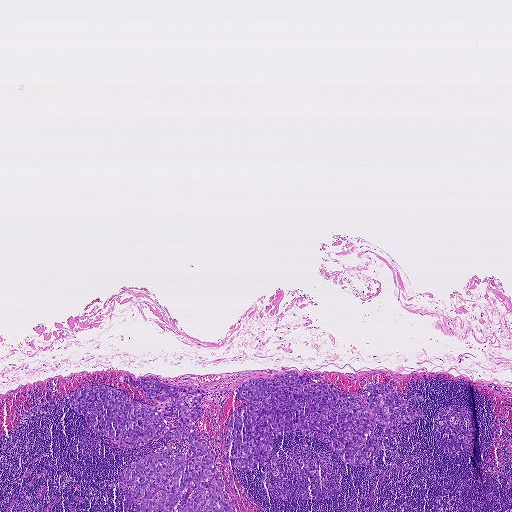
H&E-stained section of a sentinel lymph node (breast cancer), from a whole-slide image, viewed at about 2.5×: the field is about 1.9 mm across.
Two metastatic tumour regions, each outlined as a closed clockwise path in crop pixels (x, y), largest first: region 1: (130, 375), (134, 380), (153, 377), (175, 386), (204, 390), (207, 392), (198, 404), (204, 414), (193, 426), (210, 443), (222, 478), (222, 500), (233, 511), (178, 511), (180, 501), (172, 511), (138, 511), (135, 503), (126, 510), (125, 494), (132, 483), (120, 485), (119, 474), (167, 446), (189, 456), (189, 442), (159, 435), (138, 447), (126, 447), (93, 432), (69, 406), (68, 397), (93, 386), (118, 390), (157, 410), (167, 404), (169, 401), (148, 398), (141, 388), (126, 383); region 2: (320, 373), (306, 383), (326, 383), (365, 403), (368, 387), (387, 383), (423, 415), (393, 438), (375, 427), (387, 448), (369, 464), (343, 461), (331, 444), (298, 425), (277, 435), (270, 457), (244, 471), (224, 434), (231, 415), (263, 398), (237, 397), (248, 379).
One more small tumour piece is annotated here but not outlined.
About 10% of the image area is annotated as tumour.